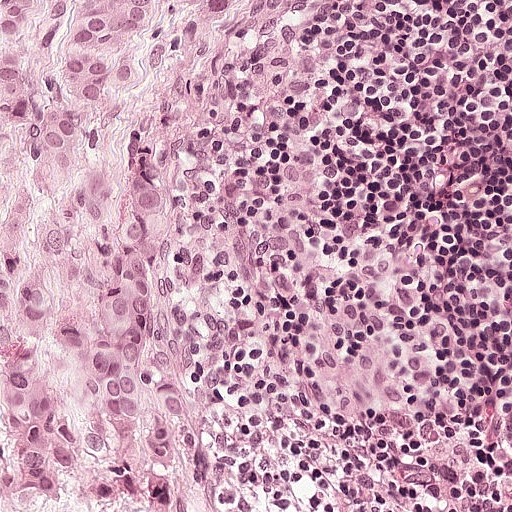
This is a crop of a whole-slide image: an H&E-stained breast-cancer sentinel lymph node section at roughly 20× magnification (the crop spans about 0.25 mm).
The outlined metastatic tumour's edge, as a closed clockwise path of 8 points: (0, 0), (244, 0), (206, 80), (168, 212), (174, 382), (188, 462), (210, 509), (0, 511).
Tumour covers about 35% of the frame.